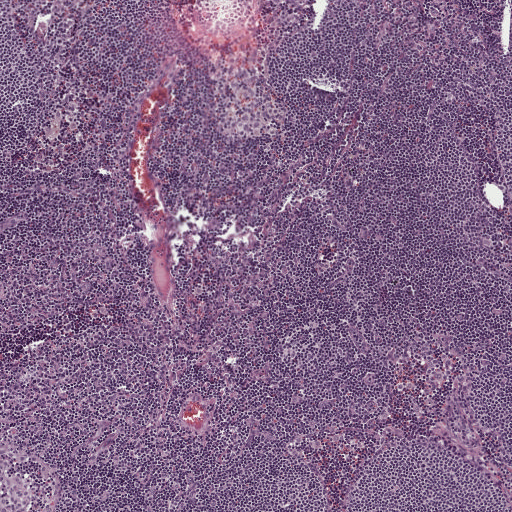
A 1-mm field of an H&E-stained sentinel lymph node from a breast-cancer patient (whole-slide image), shown at about 5×.